Lymph node section stained with H&E, from a whole-slide image of a breast-cancer sentinel node. Magnification about 2.5×, about 2.0 mm across the frame.
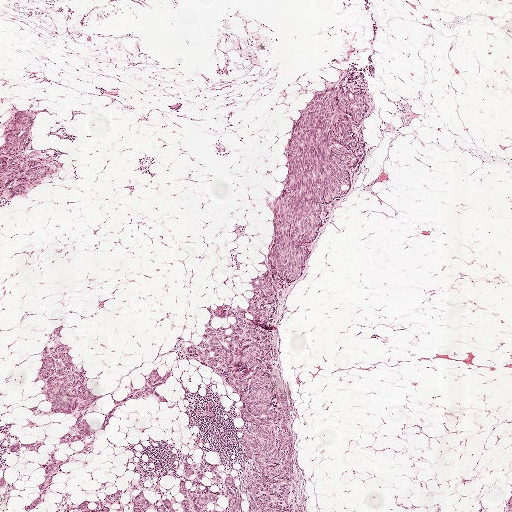
This field holds annotated metastatic tumour.
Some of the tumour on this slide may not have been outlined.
Outlines of four tumour regions, largest first (closed clockwise paths, crop pixels): region 1: (345, 70), (375, 82), (365, 172), (300, 285), (293, 322), (293, 382), (320, 511), (26, 511), (42, 462), (31, 389), (65, 330), (120, 395), (165, 343), (250, 275), (272, 172), (324, 82); region 2: (23, 99), (42, 114), (45, 144), (67, 154), (68, 164), (27, 207), (1, 223), (0, 142), (14, 108); region 3: (0, 409), (6, 418), (9, 418), (20, 438), (19, 451), (10, 478), (7, 511), (0, 511); region 4: (511, 497), (511, 511), (488, 511), (497, 510), (498, 509), (501, 509), (501, 507), (507, 502), (508, 502).
The annotated tumour makes up about 25% of the crop.